Image:
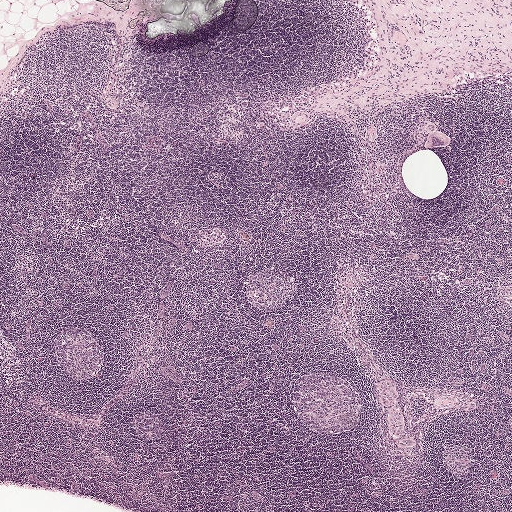
This is a crop of a whole-slide image: an H&E-stained breast-cancer sentinel lymph node section at roughly 2.5× magnification (the crop spans about 2.0 mm).
Question:
Is any metastatic breast cancer visible in this crop?
Answer:
Yes.
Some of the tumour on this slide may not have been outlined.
Metastatic tumour outline, simplified to 18 points and listed clockwise in crop pixels (x, y): (387, 379), (396, 387), (399, 397), (396, 408), (401, 410), (405, 422), (404, 435), (400, 438), (408, 437), (416, 440), (416, 444), (412, 446), (398, 445), (389, 434), (387, 419), (378, 392), (378, 384), (381, 380).
The annotated tumour makes up under 5% of the crop.

Image:
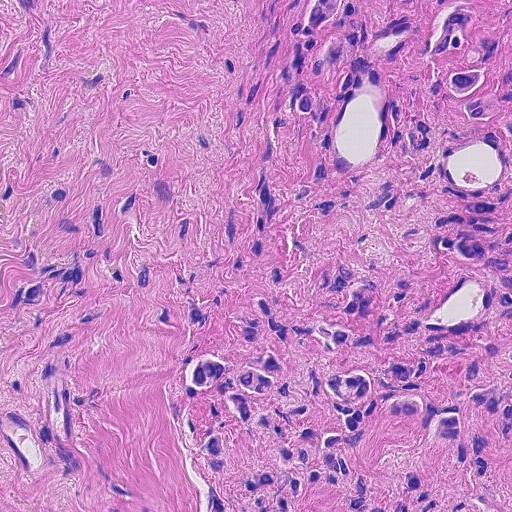
This is a crop of a whole-slide image: an H&E-stained breast-cancer sentinel lymph node section at roughly 20× magnification (the crop spans about 0.23 mm).
Question:
Is any metastatic breast cancer visible in this crop?
Answer:
Yes.
Metastatic tumour outline, simplified to 7 points and listed clockwise in crop pixels (x, y): (300, 0), (511, 0), (511, 511), (208, 511), (184, 375), (202, 311), (248, 222).
Tumour covers about 55% of the frame.

Image:
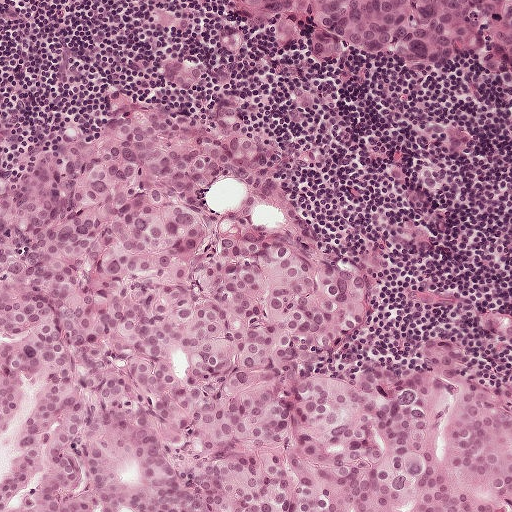
A 0.5-mm field of an H&E-stained sentinel lymph node from a breast-cancer patient (whole-slide image), shown at about 10×.
Question:
Is any metastatic breast cancer visible in this crop?
Answer:
Yes.
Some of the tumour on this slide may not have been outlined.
Outlines of two tumour regions, largest first (closed clockwise paths, crop pixels): region 1: (110, 94), (180, 110), (234, 95), (328, 249), (370, 286), (368, 325), (313, 371), (353, 381), (364, 366), (410, 368), (425, 342), (450, 337), (482, 390), (510, 389), (511, 511), (0, 511), (0, 125), (20, 163), (96, 132); region 2: (232, 0), (511, 0), (511, 90), (494, 84), (473, 55), (448, 76), (397, 68), (378, 50), (352, 50), (348, 60), (334, 69), (311, 67), (260, 43).
The annotated tumour makes up about 65% of the crop.

Image:
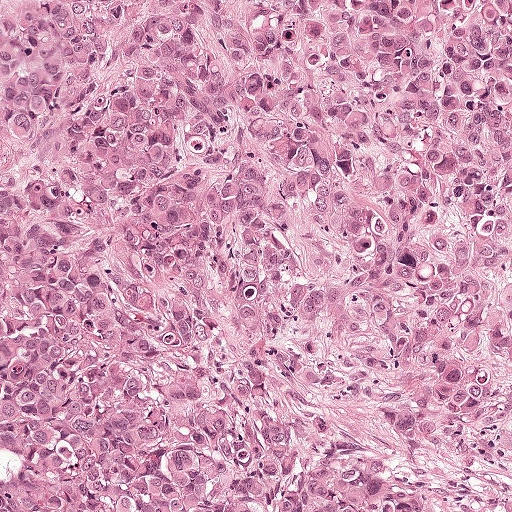
This is a crop of a whole-slide image: an H&E-stained breast-cancer sentinel lymph node section at roughly 10× magnification (the crop spans about 0.5 mm).
Question:
Is any metastatic breast cancer visible in this crop?
Answer:
Yes.
Metastatic tumour covers the whole field.
Tumour covers over 95% of the frame.